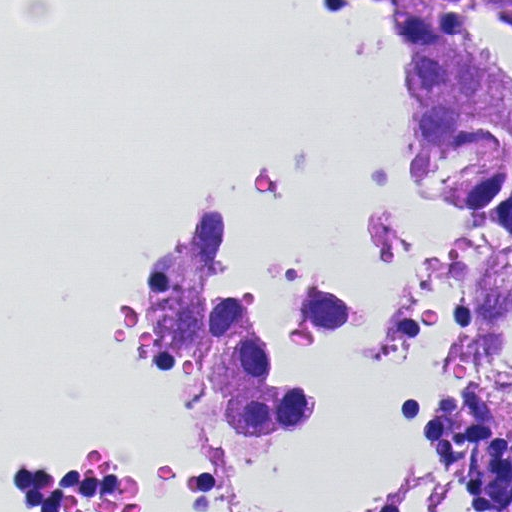
This is a crop of a whole-slide image: an H&E-stained breast-cancer sentinel lymph node section at roughly 40× magnification (the crop spans about 0.12 mm).
Question: Trace the edge of each tumour region in this crop, as (x, y) pixel points.
Answer: Outlines of two tumour regions, largest first (closed clockwise paths, crop pixels): region 1: (402, 0), (511, 0), (511, 325), (505, 349), (462, 378), (448, 331), (455, 277), (474, 227), (430, 201), (408, 154); region 2: (215, 202), (232, 230), (209, 291), (251, 309), (300, 299), (315, 281), (358, 306), (355, 325), (257, 328), (278, 371), (318, 403), (293, 435), (263, 438), (223, 411), (199, 367), (159, 354), (137, 304), (147, 258), (193, 240), (192, 211).
Tumour covers about 20% of the frame.